Image:
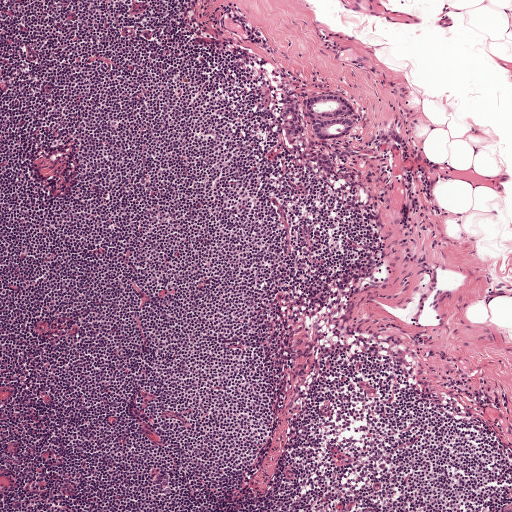
A 1-mm field of an H&E-stained sentinel lymph node from a breast-cancer patient (whole-slide image), shown at about 5×.
Question:
Which parts of this field are metastatic tumour? Answer with the outline of each region, in pixels.
Answer:
Outlines of four tumour regions, largest first (closed clockwise paths, crop pixels): region 1: (334, 92), (349, 99), (356, 106), (361, 116), (358, 126), (352, 135), (342, 139), (320, 141), (315, 140), (309, 131), (303, 100), (313, 95); region 2: (288, 95), (297, 100), (304, 122), (304, 129), (291, 138), (286, 133), (283, 110); region 3: (306, 150), (317, 154), (315, 156), (326, 156), (331, 160), (333, 170), (332, 174), (325, 173), (316, 165), (313, 158), (315, 157), (308, 159), (303, 158), (302, 153); region 4: (394, 130), (399, 132), (402, 144), (399, 144), (393, 142), (384, 143), (375, 139), (377, 136).
Tumour covers under 5% of the frame.